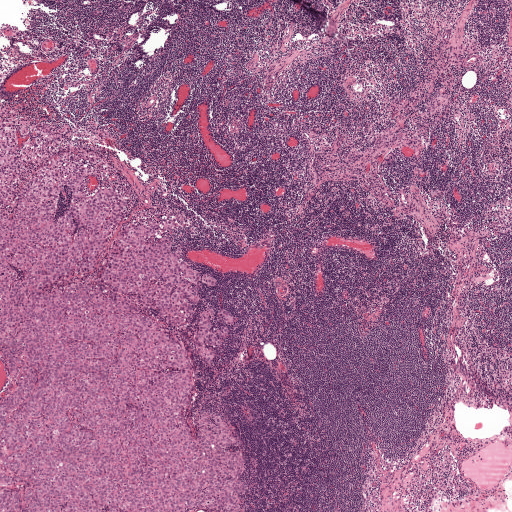
H&E-stained section of a sentinel lymph node (breast cancer), from a whole-slide image, viewed at about 2.5×: the field is about 2.0 mm across.
Metastatic tumour outline, simplified to 24 points and listed clockwise in crop pixels (x, y): (0, 99), (65, 119), (73, 146), (104, 172), (85, 178), (83, 195), (130, 196), (123, 222), (177, 218), (168, 235), (218, 288), (201, 286), (190, 336), (208, 308), (234, 311), (214, 359), (191, 355), (197, 382), (186, 417), (193, 434), (206, 412), (237, 429), (245, 511), (0, 511).
The annotated tumour makes up about 30% of the crop.